Image:
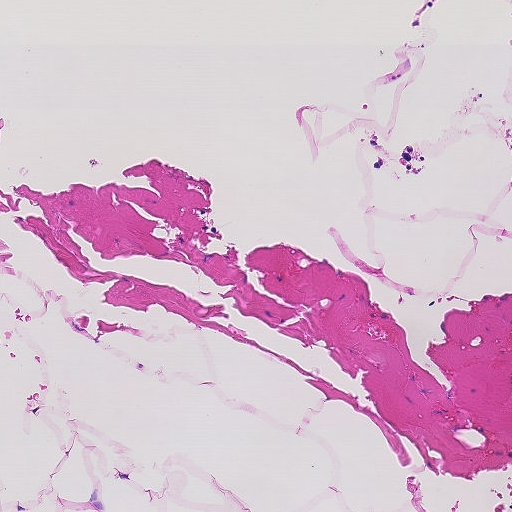
H&E-stained section of a sentinel lymph node (breast cancer), from a whole-slide image, viewed at about 10×: the field is about 0.46 mm across.
Question:
Is any metastatic breast cancer visible in this crop?
Answer:
No, this field holds no outlined metastasis.